Question: 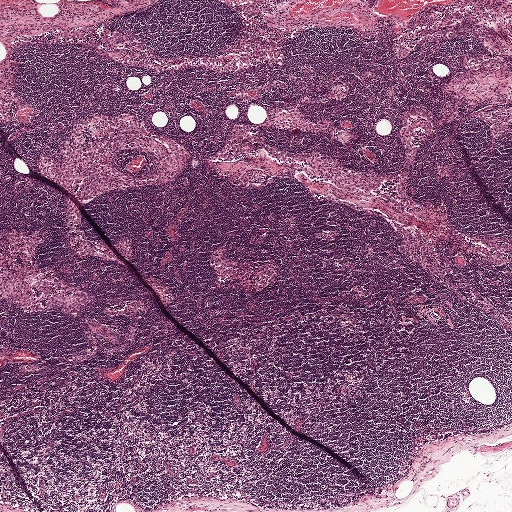
Which magnification is this H&E lymph node field most likely shown at?

Choices:
 (A) about 2.5×
 (B) about 20×
 (C) about 40×
 (D) about 5×
 (E) about 10×

Answer: (A) about 2.5×
A 2.0-mm field of an H&E-stained sentinel lymph node from a breast-cancer patient (whole-slide image), shown at about 2.5×.